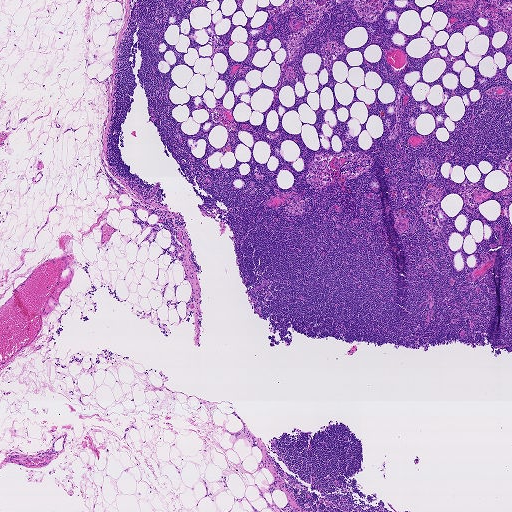
This is a crop of a whole-slide image: an H&E-stained breast-cancer sentinel lymph node section at roughly 2.5× magnification (the crop spans about 1.9 mm).
Question: Is any metastatic breast cancer visible in this crop?
Answer: No: no metastatic tumour is outlined anywhere in this field.